Question: 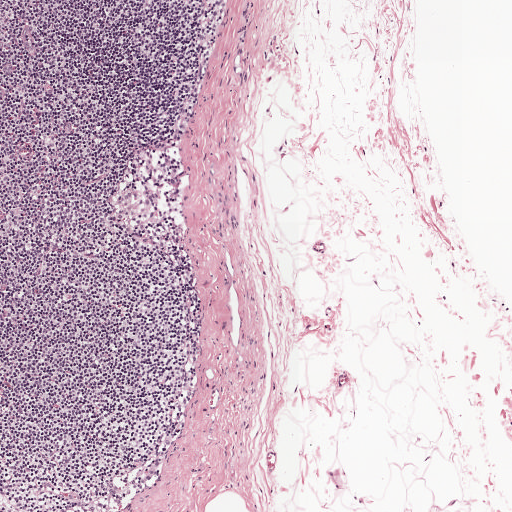
About what magnification does this crop show?

Choices:
 (A) about 40×
 (B) about 20×
 (C) about 2.5×
 (D) about 10×
 (E) about 5×

Answer: (E) about 5×
This is a crop of a whole-slide image: an H&E-stained breast-cancer sentinel lymph node section at roughly 5× magnification (the crop spans about 1 mm).